Image:
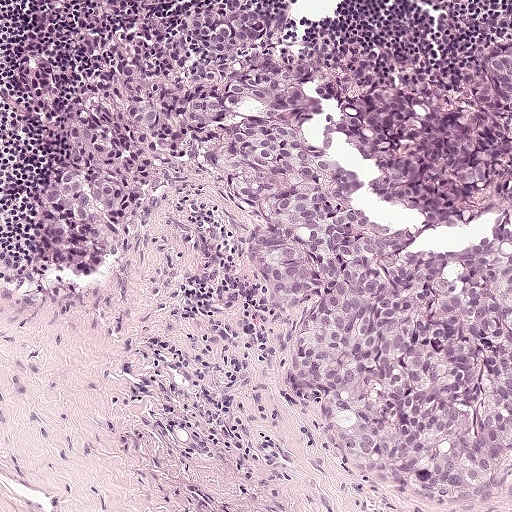
A 0.5-mm field of an H&E-stained sentinel lymph node from a breast-cancer patient (whole-slide image), shown at about 10×.
Question:
Trace the edge of each tumour region in this crop, as (x, y) pixel points.
Answer:
The outlined metastatic tumour's edge, as a closed clockwise path of 23 points: (224, 0), (267, 20), (263, 51), (362, 57), (464, 101), (511, 50), (511, 511), (416, 510), (328, 456), (318, 407), (278, 385), (280, 350), (313, 310), (273, 310), (205, 171), (170, 177), (171, 217), (116, 284), (47, 264), (49, 189), (97, 88), (198, 57), (187, 16).
The annotated tumour makes up about 50% of the crop.